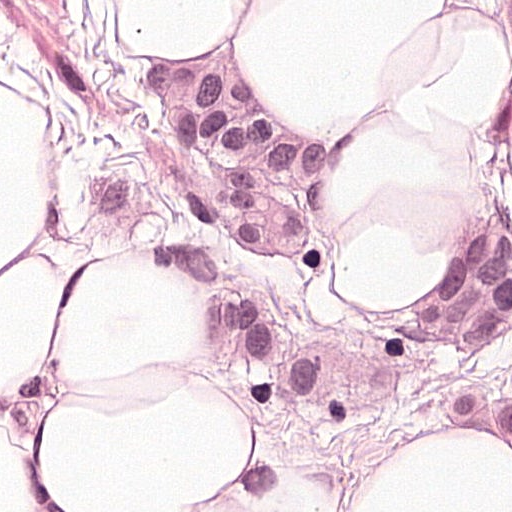
A 0.12-mm field of an H&E-stained sentinel lymph node from a breast-cancer patient (whole-slide image), shown at about 40×.
Outlines of two tumour regions, largest first (closed clockwise paths, crop pixels): region 1: (62, 0), (126, 0), (167, 43), (267, 72), (323, 150), (311, 272), (335, 287), (385, 281), (420, 262), (482, 137), (495, 78), (504, 78), (511, 305), (473, 331), (407, 414), (304, 414), (235, 384), (204, 343), (142, 137); region 2: (447, 0), (511, 0), (511, 51), (492, 65), (487, 47), (484, 45), (473, 18), (465, 16), (463, 10).
About 35% of the image area is annotated as tumour.